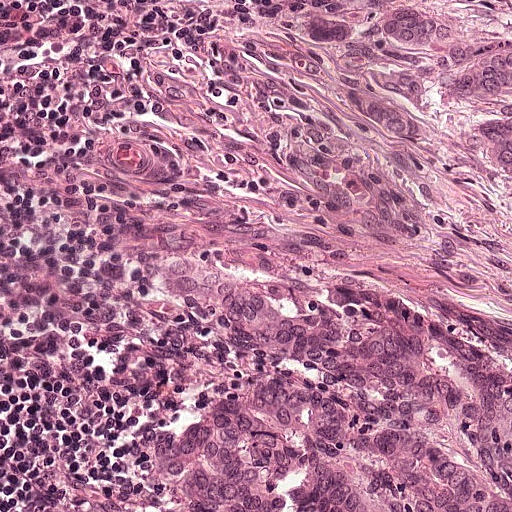
A 0.25-mm field of an H&E-stained sentinel lymph node from a breast-cancer patient (whole-slide image), shown at about 20×.
Metastatic tumour outline, simplified to 11 points and listed clockwise in crop pixels (x, y): (386, 0), (511, 0), (511, 511), (166, 511), (218, 446), (240, 270), (300, 124), (328, 98), (382, 78), (385, 19), (376, 15).
About 45% of the image area is annotated as tumour.